This is a crop of a whole-slide image: an H&E-stained breast-cancer sentinel lymph node section at roughly 20× magnification (the crop spans about 0.23 mm).
Question: 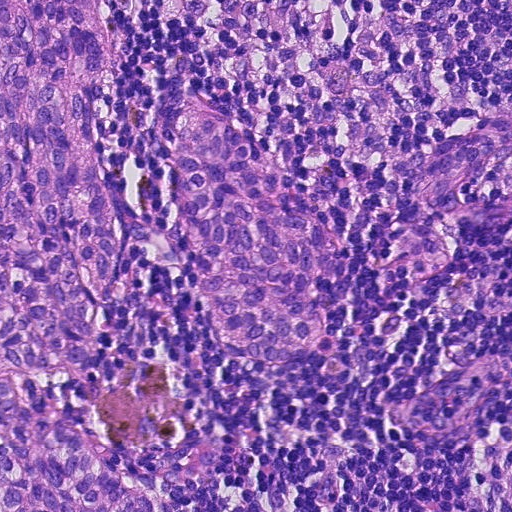
Roughly what share of this field is metastatic tumour?

Choices:
 (A) none: no tumour is outlined
 (B) about 25% to 45%
 (C) about 50% or more
 (D) about 5% or less
 (E) about 10% to 20%

Answer: (B) about 25% to 45%
About 40% of the field is tumour.
One metastatic tumour region; its boundary, reduced to 23 corners and listed clockwise: (0, 0), (97, 0), (104, 80), (89, 114), (136, 218), (178, 212), (170, 164), (192, 90), (282, 160), (348, 251), (326, 332), (300, 360), (263, 366), (228, 351), (172, 232), (133, 228), (102, 372), (176, 372), (210, 438), (206, 476), (158, 500), (175, 511), (0, 511).